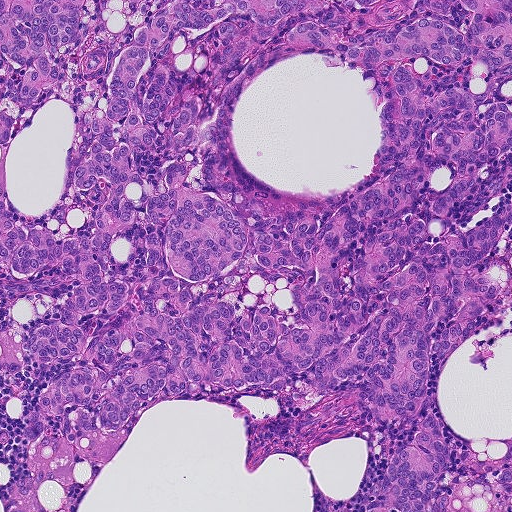
This is a crop of a whole-slide image: an H&E-stained breast-cancer sentinel lymph node section at roughly 10× magnification (the crop spans about 0.46 mm).
Tumour region outline (a closed clockwise path, crop pixels): (0, 0), (511, 0), (511, 224), (478, 268), (506, 290), (444, 366), (430, 350), (444, 511), (368, 509), (430, 397), (382, 428), (350, 392), (224, 391), (148, 406), (117, 436), (98, 425), (72, 445), (56, 428), (29, 446), (20, 415), (70, 366), (20, 347), (71, 291), (10, 288).
Tumour covers about 75% of the frame.